Image:
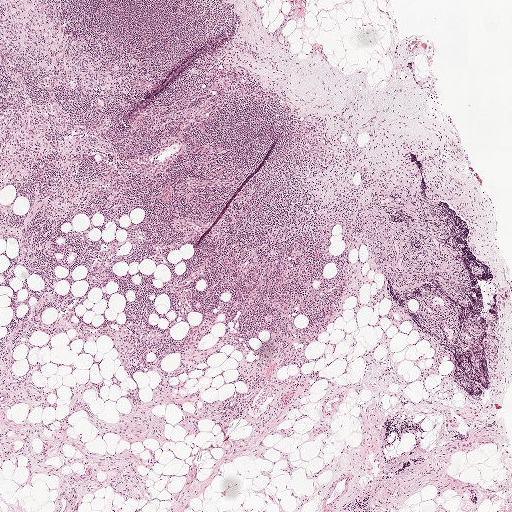
A 2.0-mm field of an H&E-stained sentinel lymph node from a breast-cancer patient (whole-slide image), shown at about 2.5×.
Question:
Is there metastatic carcinoma in this field?
Answer:
No, this field holds no outlined metastasis.